Question: 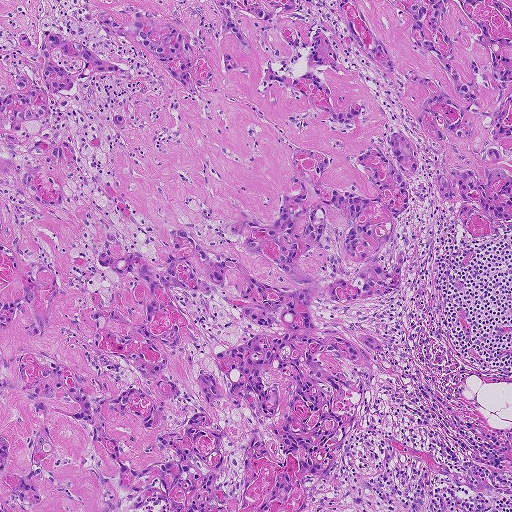
This is a crop of a whole-slide image: an H&E-stained breast-cancer sentinel lymph node section at roughly 5× magnification (the crop spans about 0.93 mm).
About how much of this crop is taken up by metastatic carcinoma?

Choices:
 (A) about 25% to 45%
 (B) about 10% to 20%
 (C) about 50% or more
 (D) none: no tumour is outlined
 (E) about 5% or less

Answer: (C) about 50% or more
About 85% of the field is tumour.
The outlined metastatic tumour's edge, as a closed clockwise path of 17 points: (0, 0), (511, 0), (511, 232), (468, 238), (460, 203), (436, 196), (434, 173), (404, 177), (403, 288), (347, 313), (385, 348), (372, 352), (378, 372), (334, 471), (305, 491), (300, 511), (0, 511).